Question: 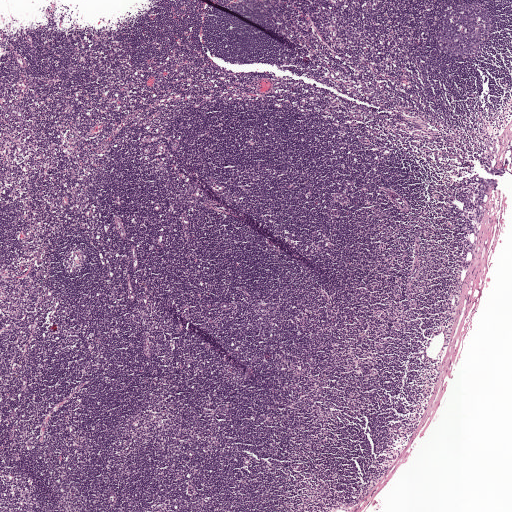
Which magnification is this H&E lymph node field most likely shown at?

Choices:
 (A) about 20×
 (B) about 40×
 (C) about 10×
 (D) about 5×
 (E) about 2.5×

Answer: (E) about 2.5×
This is a crop of a whole-slide image: an H&E-stained breast-cancer sentinel lymph node section at roughly 2.5× magnification (the crop spans about 2.0 mm).